Image:
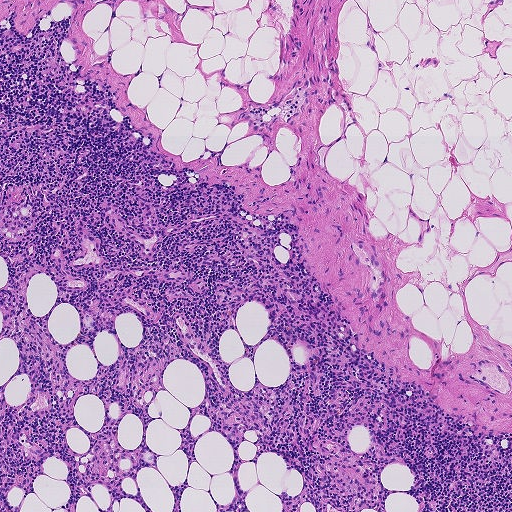
A 0.93-mm field of an H&E-stained sentinel lymph node from a breast-cancer patient (whole-slide image), shown at about 5×.
Question:
Is any metastatic breast cancer visible in this crop?
Answer:
No. No metastatic tumour is outlined in this field.